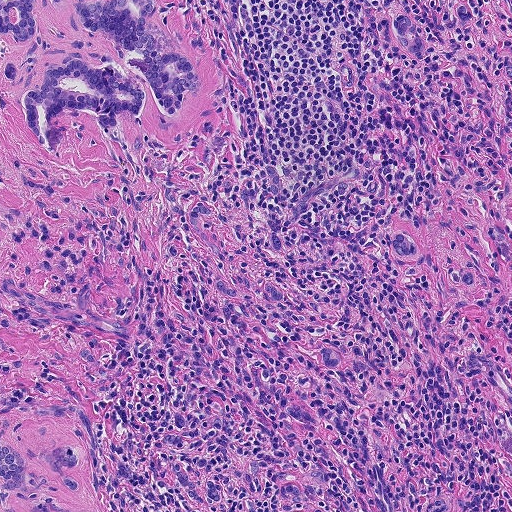
This is a crop of a whole-slide image: an H&E-stained breast-cancer sentinel lymph node section at roughly 10× magnification (the crop spans about 0.46 mm).
Four metastatic tumour regions, each outlined as a closed clockwise path in crop pixels (x, y), largest first: region 1: (0, 0), (154, 0), (153, 19), (172, 48), (193, 63), (199, 87), (176, 117), (164, 115), (146, 92), (140, 115), (128, 114), (109, 129), (97, 126), (92, 114), (68, 116), (54, 153), (32, 138), (20, 116), (0, 106), (4, 69), (19, 47), (0, 38); region 2: (52, 402), (87, 418), (91, 430), (83, 466), (89, 492), (82, 502), (63, 498), (79, 511), (0, 511), (0, 425), (27, 406); region 3: (402, 232), (422, 249), (445, 264), (481, 276), (475, 286), (451, 282), (440, 274), (414, 277), (405, 268), (391, 247), (394, 234); region 4: (399, 12), (410, 18), (423, 40), (423, 54), (412, 58), (401, 51), (394, 41), (392, 23).
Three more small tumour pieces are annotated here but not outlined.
The annotated tumour makes up about 15% of the crop.